Question: 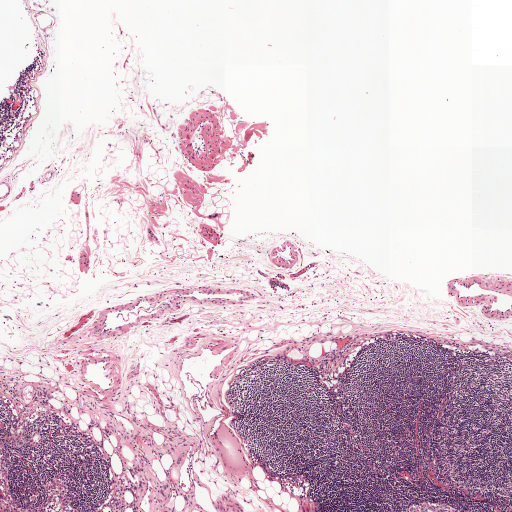
This is a crop of a whole-slide image: an H&E-stained breast-cancer sentinel lymph node section at roughly 2.5× magnification (the crop spans about 2.0 mm).
What fraction of the image area is metastatic tumour?

Choices:
 (A) about 10% to 20%
 (B) about 25% to 45%
 (C) about 5% or less
 (D) none: no tumour is outlined
 (E) about 50% or more

Answer: (C) about 5% or less
Under 5% of the field is tumour.
Tumour region outline (a closed clockwise path, crop pixels): (280, 273), (284, 275), (285, 280), (283, 281), (288, 284), (290, 288), (290, 290), (288, 291), (278, 288), (277, 293), (274, 293), (272, 289), (268, 286), (268, 280), (269, 278), (275, 277), (277, 274).